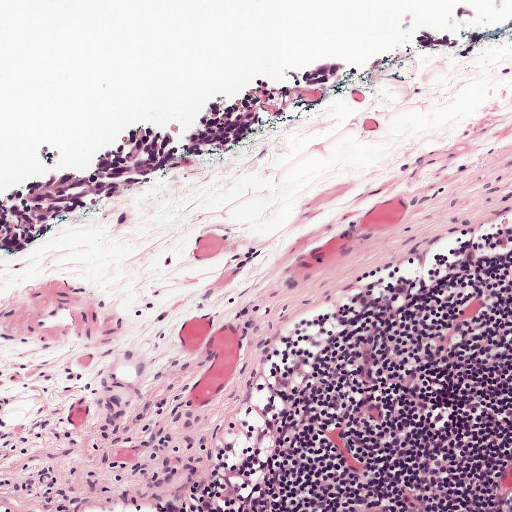
Lymph node section stained with H&E, from a whole-slide image of a breast-cancer sentinel node. Magnification about 10×, about 0.5 mm across the frame.
Boundaries of three metastatic tumour regions, simplified and listed clockwise, largest first: region 1: (231, 93), (264, 98), (251, 137), (78, 215), (31, 250), (3, 251), (0, 188), (130, 125); region 2: (314, 64), (351, 66), (334, 82), (311, 86), (295, 75); region 3: (419, 29), (439, 31), (463, 43), (451, 48), (436, 49), (412, 43).
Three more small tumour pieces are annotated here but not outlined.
About 5% of this field is tumour.